A 0.46-mm field of an H&E-stained sentinel lymph node from a breast-cancer patient (whole-slide image), shown at about 10×.
Question: 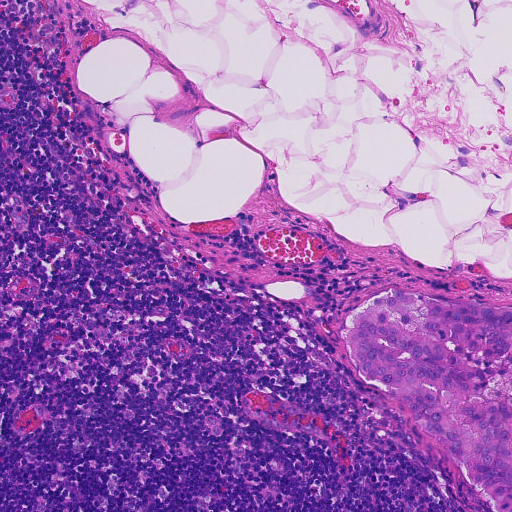
What fraction of the image area is metastatic tumour?

Choices:
 (A) about 25% to 45%
 (B) none: no tumour is outlined
 (C) about 50% or more
 (D) about 5% or less
 (E) about 10% to 20%

Answer: (E) about 10% to 20%
About 10% of the field is tumour.
Metastatic tumour outline, simplified to 10 points and listed clockwise in crop pixels (x, y): (393, 286), (460, 302), (511, 305), (511, 511), (493, 511), (446, 454), (365, 378), (346, 346), (342, 321), (350, 311).